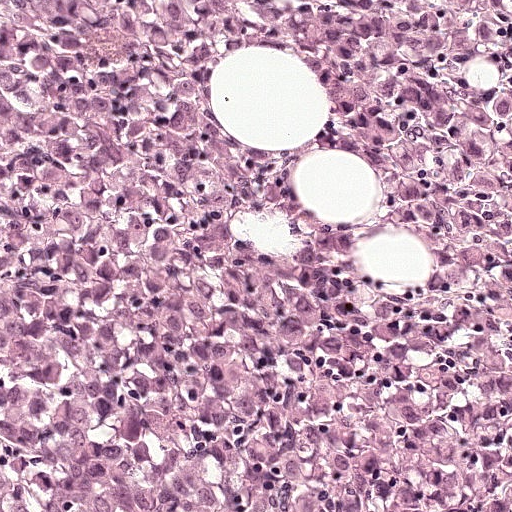
A 0.25-mm field of an H&E-stained sentinel lymph node from a breast-cancer patient (whole-slide image), shown at about 20×.
This field holds annotated metastatic tumour.
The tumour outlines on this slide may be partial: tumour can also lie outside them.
The outlined metastatic tumour's edge, as a closed clockwise path of 7 points: (0, 68), (243, 174), (286, 214), (337, 319), (337, 444), (353, 510), (0, 511).
The annotated tumour makes up about 45% of the crop.